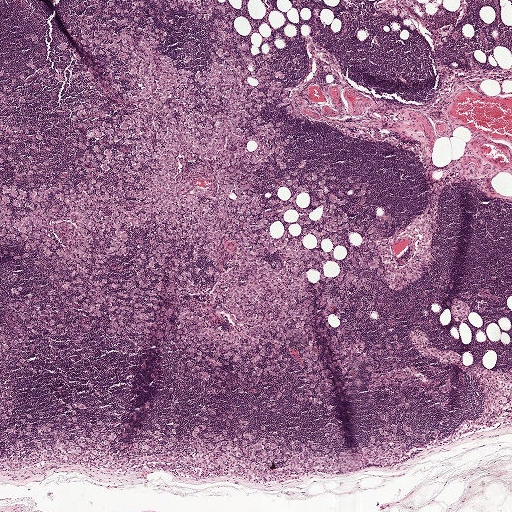
This is a crop of a whole-slide image: an H&E-stained breast-cancer sentinel lymph node section at roughly 2.5× magnification (the crop spans about 2.0 mm).
This field holds annotated metastatic tumour.
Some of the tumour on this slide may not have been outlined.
Tumour region outline (a closed clockwise path, crop pixels): (104, 0), (153, 20), (187, 70), (209, 64), (230, 21), (283, 75), (288, 99), (266, 114), (291, 164), (379, 237), (378, 276), (325, 321), (350, 327), (367, 372), (331, 402), (273, 366), (200, 379), (93, 319), (34, 248), (1, 238), (0, 69), (71, 57), (120, 100), (82, 42).
The annotated tumour makes up about 35% of the crop.